Lymph node section stained with H&E, from a whole-slide image of a breast-cancer sentinel node. Magnification about 10×, about 0.5 mm across the frame.
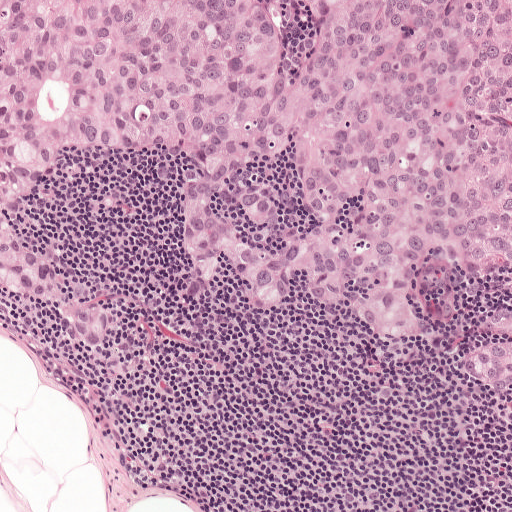
Two metastatic tumour regions, each outlined as a closed clockwise path in crop pixels (x, y), largest first: region 1: (0, 0), (511, 0), (511, 280), (427, 266), (413, 297), (440, 334), (374, 344), (294, 302), (257, 314), (225, 263), (208, 288), (192, 280), (170, 246), (170, 169), (146, 152), (68, 163), (13, 216), (106, 296), (109, 339), (89, 351), (38, 305), (0, 298); region 2: (511, 296), (511, 398), (458, 380), (449, 364), (471, 339), (482, 310).
About 55% of this field is tumour.